This is a crop of a whole-slide image: an H&E-stained breast-cancer sentinel lymph node section at roughly 20× magnification (the crop spans about 0.25 mm).
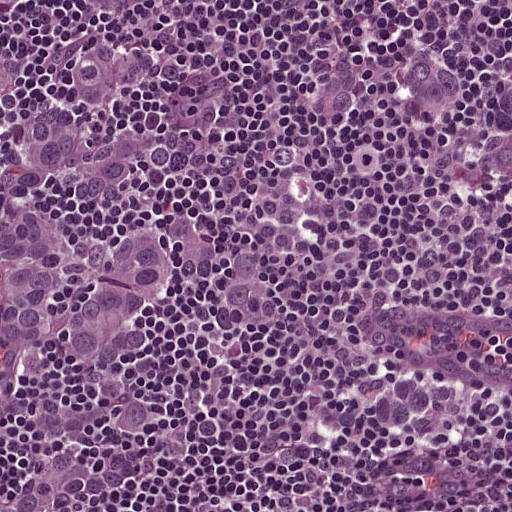
The outlined metastatic tumour's edge, as a closed clockwise path of 19 points: (0, 0), (133, 0), (197, 76), (236, 84), (357, 78), (425, 40), (511, 20), (511, 201), (331, 127), (172, 138), (168, 216), (192, 202), (312, 319), (411, 352), (442, 408), (341, 428), (209, 393), (151, 511), (0, 511).
The annotated tumour makes up about 55% of the crop.